Question: 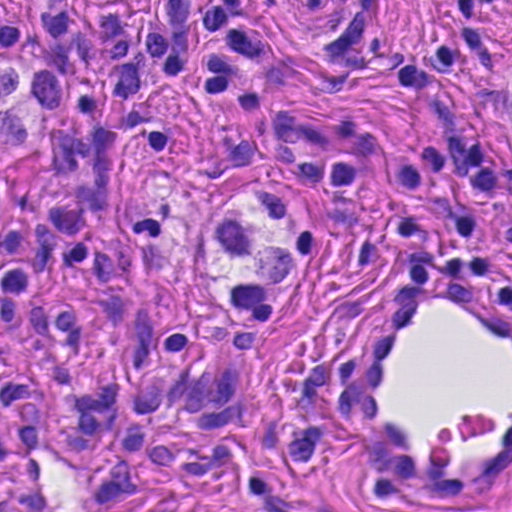
About what magnification does this crop show?

Choices:
 (A) about 40×
 (B) about 20×
 (C) about 5×
 (D) about 2.5×
 (E) about 10×

Answer: (A) about 40×
This is a crop of a whole-slide image: an H&E-stained breast-cancer sentinel lymph node section at roughly 40× magnification (the crop spans about 0.12 mm).
One metastatic tumour region; its boundary, reduced to 13 corners and listed clockwise: (172, 165), (194, 210), (240, 187), (290, 179), (318, 204), (319, 257), (298, 304), (254, 330), (216, 298), (194, 249), (168, 265), (133, 242), (128, 192).
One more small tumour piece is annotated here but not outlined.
About 10% of this field is tumour.